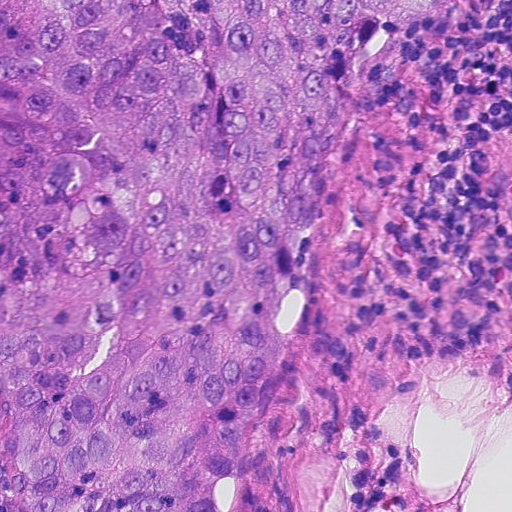
This is a crop of a whole-slide image: an H&E-stained breast-cancer sentinel lymph node section at roughly 20× magnification (the crop spans about 0.23 mm).
Tumour region outline (a closed clockwise path, crop pixels): (0, 0), (423, 0), (352, 92), (298, 292), (306, 419), (240, 511), (16, 511), (6, 474).
The annotated tumour makes up about 65% of the crop.